A 0.5-mm field of an H&E-stained sentinel lymph node from a breast-cancer patient (whole-slide image), shown at about 10×.
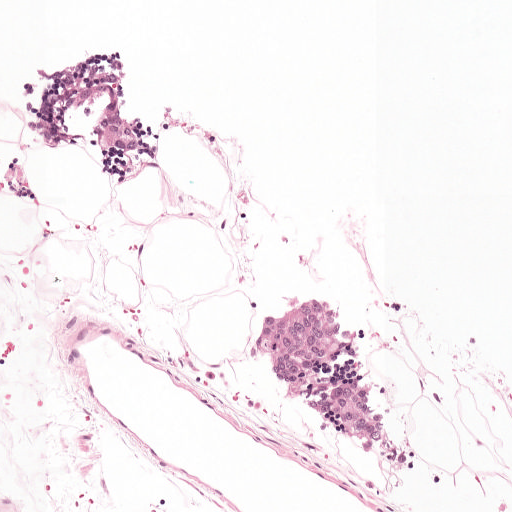
Two metastatic tumour regions, each outlined as a closed clockwise path in crop pixels (x, y), largest first: region 1: (284, 290), (328, 298), (343, 308), (353, 322), (361, 356), (370, 370), (376, 404), (407, 445), (410, 462), (394, 465), (378, 459), (306, 412), (259, 363), (248, 361), (262, 315), (270, 300); region 2: (100, 63), (116, 72), (120, 106), (140, 134), (142, 150), (126, 153), (94, 144), (93, 127), (106, 96), (90, 118), (79, 114), (74, 129), (69, 134), (55, 125), (53, 108), (69, 78), (84, 68).
About 5% of this field is tumour.